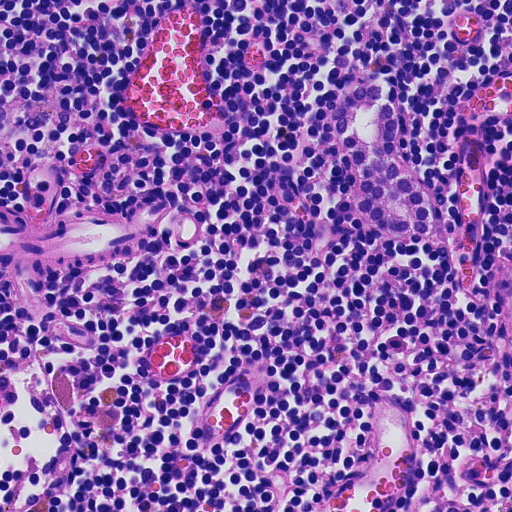
H&E-stained section of a sentinel lymph node (breast cancer), from a whole-slide image, viewed at about 20×: the field is about 0.23 mm across.
Outlines of two tumour regions, largest first (closed clockwise paths, crop pixels): region 1: (381, 84), (399, 110), (392, 140), (430, 190), (439, 220), (414, 239), (384, 238), (360, 218), (352, 160), (330, 137), (326, 106), (350, 87); region 2: (434, 494), (466, 500), (480, 511), (417, 511).
About 5% of the image area is annotated as tumour.